Question: 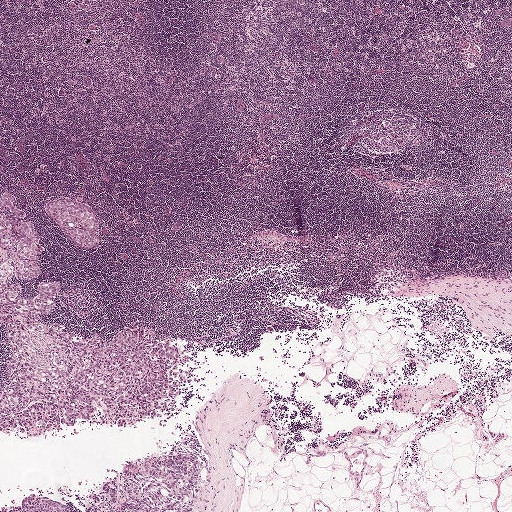
A 2.0-mm field of an H&E-stained sentinel lymph node from a breast-cancer patient (whole-slide image), shown at about 2.5×.
Estimate the proportion of this field that is metastatic tumour.

Choices:
 (A) about 50% or more
 (B) none: no tumour is outlined
 (C) about 25% to 45%
 (D) about 10% to 20%
 (E) about 5% or less

Answer: (D) about 10% to 20%
About 10% of the field is tumour.
Outlines of four tumour regions, largest first (closed clockwise paths, crop pixels): region 1: (10, 194), (46, 250), (39, 279), (17, 280), (21, 296), (61, 287), (57, 312), (40, 322), (81, 342), (151, 330), (197, 359), (198, 379), (164, 422), (6, 435), (0, 393), (11, 347), (0, 328), (0, 195); region 2: (195, 439), (201, 445), (199, 460), (203, 467), (193, 511), (93, 511), (91, 505), (100, 488), (116, 477), (124, 463), (171, 456), (179, 446), (192, 448); region 3: (70, 198), (88, 204), (101, 225), (99, 230), (96, 231), (101, 240), (101, 246), (91, 250), (84, 250), (68, 241), (54, 220), (45, 213), (45, 203), (53, 200); region 4: (32, 495), (36, 495), (48, 497), (62, 503), (68, 507), (69, 511), (0, 511), (0, 509), (6, 507), (19, 505), (24, 499).